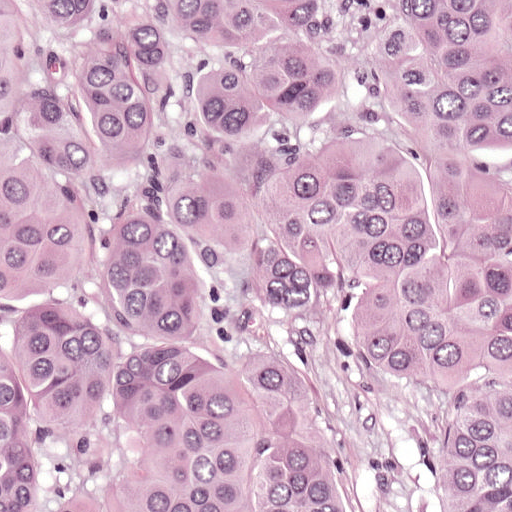
Lymph node section stained with H&E, from a whole-slide image of a breast-cancer sentinel node. Magnification about 20×, about 0.25 mm across the frame.
Question: Show where the tumour is in this image.
Answer: Metastatic tumour covers the whole field.
The annotated tumour makes up over 95% of the crop.